A 0.46-mm field of an H&E-stained sentinel lymph node from a breast-cancer patient (whole-slide image), shown at about 10×.
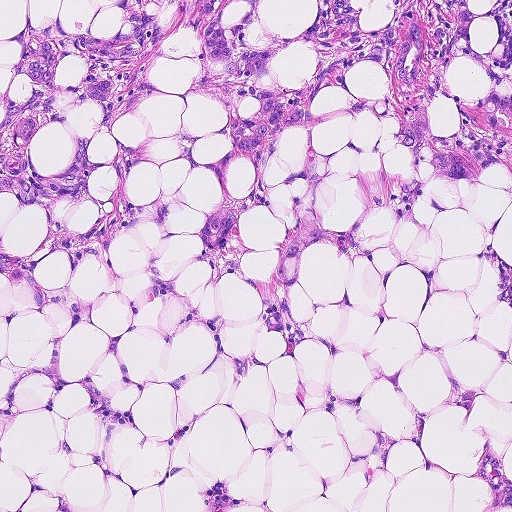
Question: Describe where the metastatic carcinoma lies in this crop.
Answer: Four metastatic tumour regions, each outlined as a closed clockwise path in crop pixels (x, y), largest first: region 1: (125, 0), (186, 0), (145, 84), (164, 96), (110, 124), (139, 150), (130, 207), (164, 199), (167, 227), (120, 236), (110, 264), (79, 260), (47, 249), (38, 206), (10, 194), (4, 94), (36, 88), (15, 62), (22, 30), (59, 17), (70, 37), (120, 36); region 2: (468, 0), (468, 54), (415, 90), (396, 86), (369, 59), (329, 44), (291, 43), (274, 52), (272, 74), (284, 97), (310, 102), (318, 120), (312, 131), (319, 156), (314, 219), (357, 242), (350, 252), (312, 243), (298, 280), (284, 283), (278, 272), (303, 197), (302, 129), (284, 132), (223, 249), (211, 255), (203, 246), (224, 198), (248, 192), (254, 166), (227, 140), (226, 108), (206, 92), (204, 43), (188, 26), (196, 3); region 3: (0, 236), (6, 236), (5, 249), (16, 256), (29, 257), (41, 262), (35, 274), (44, 283), (70, 286), (90, 303), (92, 316), (95, 321), (76, 325), (68, 320), (66, 310), (58, 304), (38, 310), (33, 301), (32, 292), (24, 284), (14, 283), (4, 279), (0, 275); region 4: (17, 377), (18, 386), (14, 396), (20, 415), (13, 420), (0, 417), (0, 397).
Tumour covers about 25% of the frame.